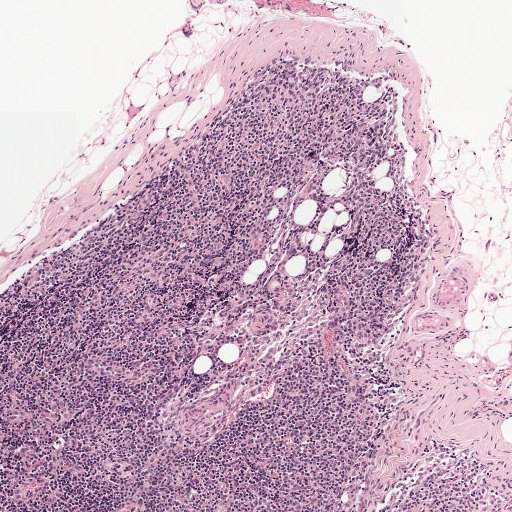
This is a crop of a whole-slide image: an H&E-stained breast-cancer sentinel lymph node section at roughly 5× magnification (the crop spans about 1 mm).